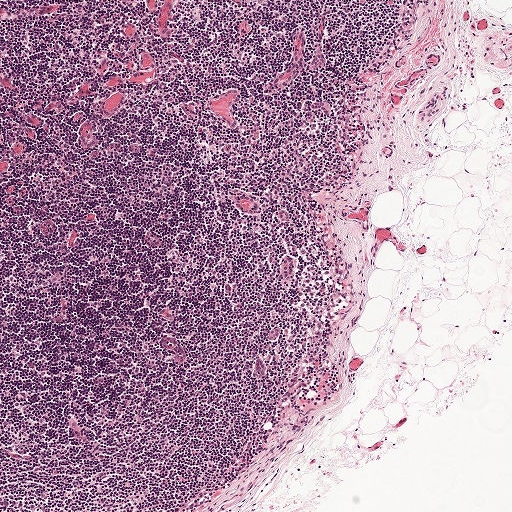
H&E-stained section of a sentinel lymph node (breast cancer), from a whole-slide image, viewed at about 5×: the field is about 1 mm across.